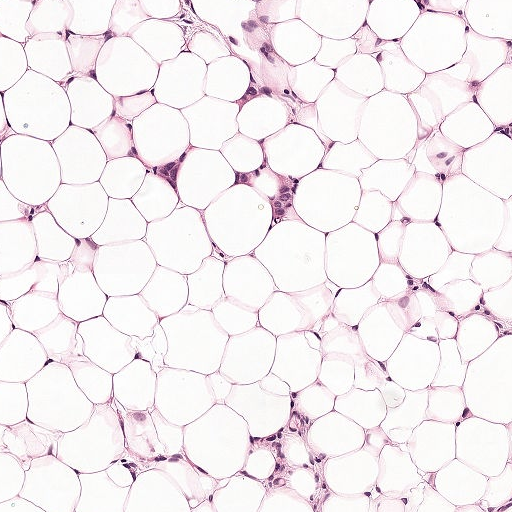
A 0.5-mm field of an H&E-stained sentinel lymph node from a breast-cancer patient (whole-slide image), shown at about 10×.
Question: Which parts of this field are metastatic tumour? Answer with the outline of each region, in pixels.
Answer: Boundaries of four metastatic tumour regions, simplified and listed clockwise, largest first: region 1: (296, 392), (299, 392), (303, 418), (330, 484), (333, 510), (297, 511), (280, 489), (248, 476), (237, 461), (242, 441), (285, 412); region 2: (258, 160), (298, 170), (298, 180), (290, 212), (276, 222), (268, 220), (265, 211), (266, 191), (273, 177), (268, 173), (261, 174), (249, 187), (236, 186), (229, 182), (230, 175), (238, 167), (251, 168); region 3: (190, 139), (197, 139), (197, 146), (183, 178), (182, 201), (142, 166), (144, 163), (159, 159), (173, 148); region 4: (511, 431), (511, 511), (502, 511), (503, 506), (505, 501), (506, 485), (508, 477), (508, 445), (506, 445), (506, 441), (510, 435).
Tumour covers about 5% of the frame.